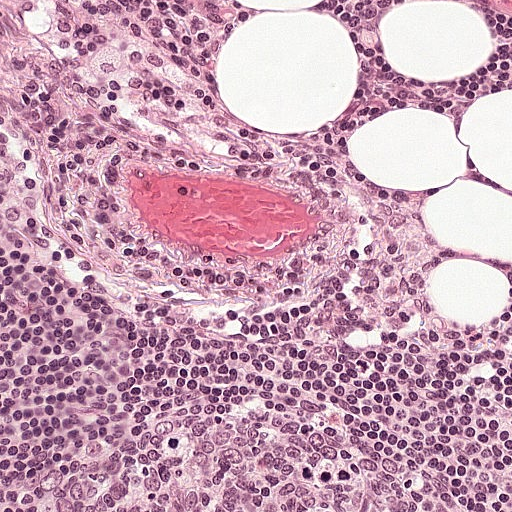
Lymph node section stained with H&E, from a whole-slide image of a breast-cancer sentinel node. Magnification about 20×, about 0.25 mm across the frame.